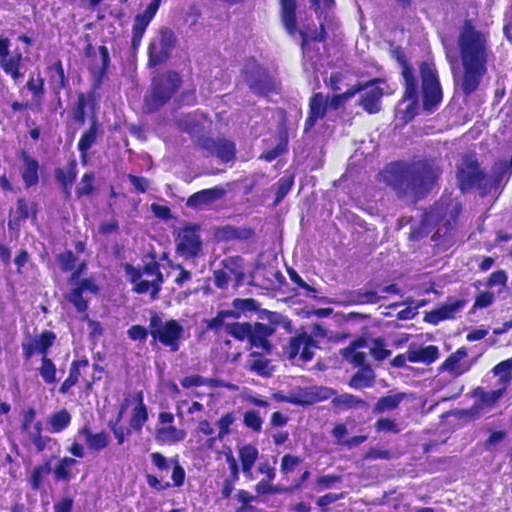
This is a crop of a whole-slide image: an H&E-stained breast-cancer sentinel lymph node section at roughly 40× magnification (the crop spans about 0.12 mm).
Tumour region outline (a closed clockwise path, crop pixels): (142, 0), (511, 0), (511, 188), (464, 246), (389, 285), (301, 291), (253, 223), (260, 164), (180, 191), (133, 118), (122, 35).
Tumour covers about 35% of the frame.